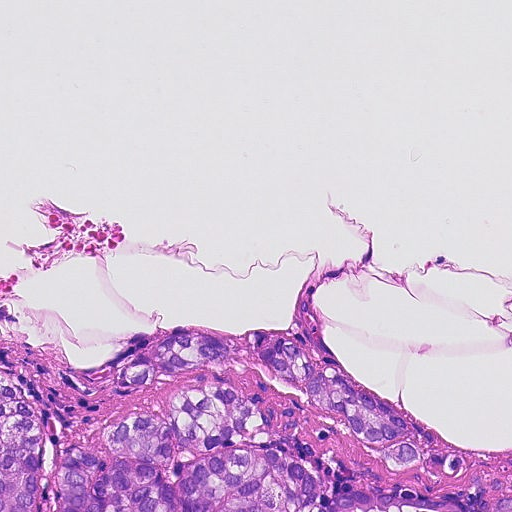
This is a crop of a whole-slide image: an H&E-stained breast-cancer sentinel lymph node section at roughly 20× magnification (the crop spans about 0.23 mm).
Outlines of three tumour regions, largest first (closed clockwise paths, crop pixels): region 1: (0, 374), (29, 394), (59, 440), (100, 454), (104, 422), (158, 412), (160, 396), (176, 388), (212, 382), (245, 400), (272, 448), (304, 463), (324, 493), (365, 490), (454, 503), (467, 511), (0, 511); region 2: (178, 328), (228, 336), (260, 330), (292, 334), (364, 391), (437, 434), (440, 450), (456, 450), (469, 459), (466, 475), (450, 479), (419, 470), (403, 474), (388, 466), (340, 420), (268, 378), (237, 365), (222, 374), (189, 367), (122, 398), (107, 390), (109, 374); region 3: (494, 496), (511, 496), (511, 511), (487, 511).
Tumour covers about 20% of the frame.